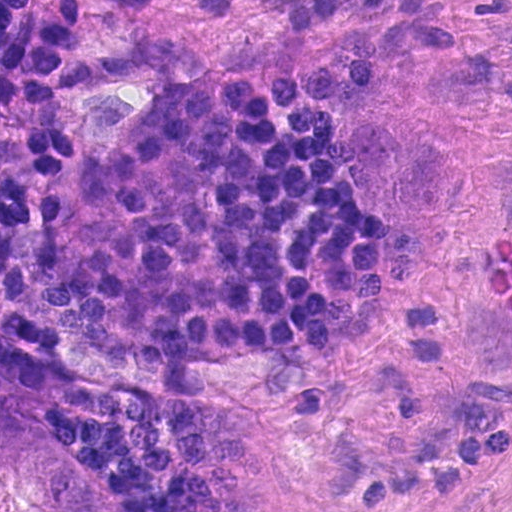
A 0.12-mm field of an H&E-stained sentinel lymph node from a breast-cancer patient (whole-slide image), shown at about 40×.
Outlines of two tumour regions, largest first (closed clockwise paths, crop pixels): region 1: (364, 101), (412, 124), (457, 154), (469, 176), (469, 201), (457, 224), (435, 238), (387, 224), (368, 208), (354, 185), (343, 135), (345, 110); region 2: (0, 410), (15, 413), (65, 442), (109, 479), (138, 511), (0, 511).
The annotated tumour makes up about 10% of the crop.